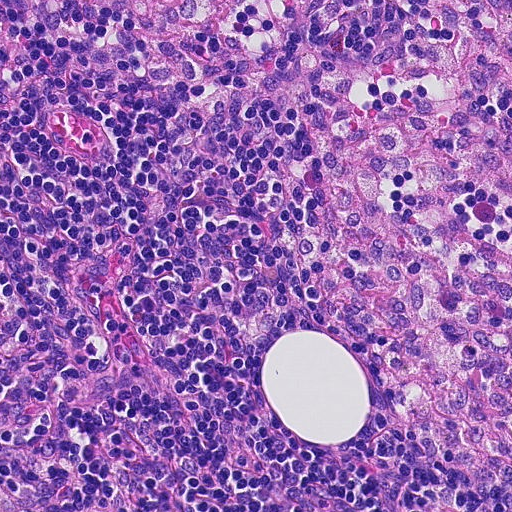
H&E-stained section of a sentinel lymph node (breast cancer), from a whole-slide image, viewed at about 20×: the field is about 0.23 mm across.
Question: Is there metastatic carcinoma in this field?
Answer: No, this field holds no outlined metastasis.